Question: 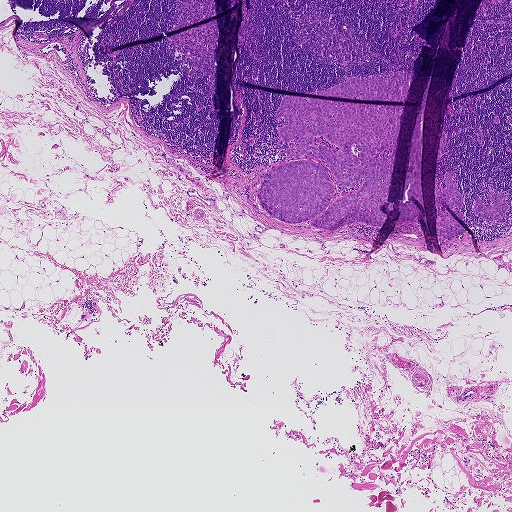
H&E-stained section of a sentinel lymph node (breast cancer), from a whole-slide image, viewed at about 2.5×: the field is about 1.9 mm across.
What fraction of the image area is metastatic tumour?

Choices:
 (A) about 5% or less
 (B) about 25% to 45%
 (C) about 50% or more
 (D) none: no tumour is outlined
 (E) about 10% to 20%

Answer: (A) about 5% or less
About 5% of the field is tumour.
Four metastatic tumour regions, each outlined as a closed clockwise path in crop pixels (x, y), largest first: region 1: (283, 97), (402, 107), (386, 198), (379, 207), (386, 215), (380, 225), (310, 225), (329, 205), (292, 224), (266, 213), (258, 190), (276, 167), (316, 163), (333, 185), (331, 201), (358, 190), (363, 179), (344, 186), (324, 161), (285, 151), (298, 141), (279, 136), (289, 122), (275, 117); region 2: (397, 71), (412, 74), (404, 101), (326, 96), (310, 93), (331, 87), (354, 76), (362, 78), (376, 74), (388, 78); region 3: (448, 170), (457, 184), (463, 199), (461, 207), (456, 208), (463, 213), (466, 223), (448, 202), (440, 200), (440, 203), (466, 231), (454, 238), (446, 238), (442, 238), (437, 231), (435, 206), (435, 178), (439, 179), (442, 187), (446, 188), (444, 185), (444, 176), (445, 172); region 4: (489, 190), (496, 194), (503, 192), (506, 196), (502, 201), (508, 206), (501, 219), (490, 220), (482, 219), (473, 214), (472, 211), (478, 197), (483, 202), (484, 205), (492, 205), (495, 198), (493, 200), (489, 200), (486, 197).